Image:
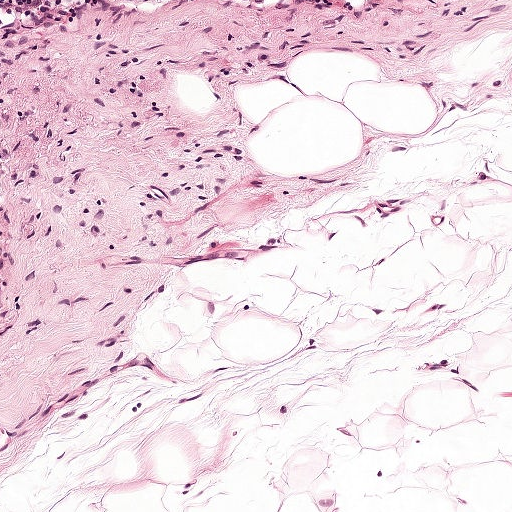
Lymph node section stained with H&E, from a whole-slide image of a breast-cancer sentinel node. Magnification about 10×, about 0.5 mm across the frame.
Question:
Does this lymph node field contain metastatic tumour?
Answer:
No, this field holds no outlined metastasis.